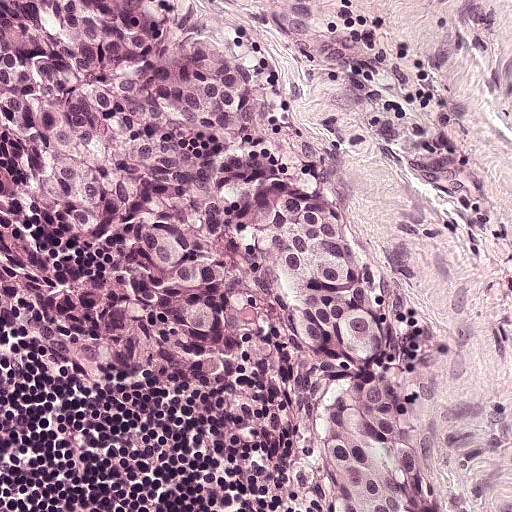
H&E-stained section of a sentinel lymph node (breast cancer), from a whole-slide image, viewed at about 20×: the field is about 0.25 mm across.
One metastatic tumour region; its boundary, reduced to 14 corners and listed clockwise: (0, 0), (134, 0), (197, 32), (247, 98), (321, 148), (406, 322), (420, 448), (441, 511), (315, 511), (314, 426), (294, 338), (107, 382), (36, 360), (4, 330).
Tumour covers about 50% of the frame.